This is a crop of a whole-slide image: an H&E-stained breast-cancer sentinel lymph node section at roughly 20× magnification (the crop spans about 0.23 mm).
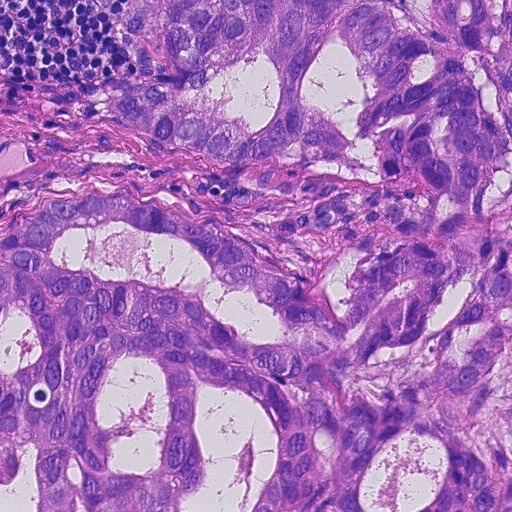
Metastatic tumour outline, simplified to 17 points and listed clockwise in crop pixels (x, y): (122, 0), (511, 0), (511, 511), (0, 511), (0, 239), (54, 198), (86, 192), (182, 208), (301, 262), (333, 258), (342, 227), (252, 190), (237, 162), (109, 123), (96, 94), (140, 72), (112, 30).
Tumour covers about 85% of the frame.